A 0.12-mm field of an H&E-stained sentinel lymph node from a breast-cancer patient (whole-slide image), shown at about 40×.
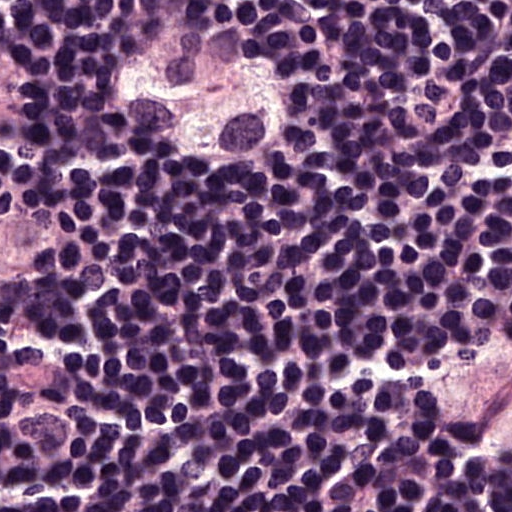
One metastatic tumour region; its boundary, reduced to 13 corners and listed clockwise: (170, 21), (222, 24), (259, 40), (209, 43), (238, 61), (290, 121), (290, 140), (264, 157), (183, 153), (164, 145), (135, 114), (135, 69), (151, 37).
About 5% of this field is tumour.